Question: 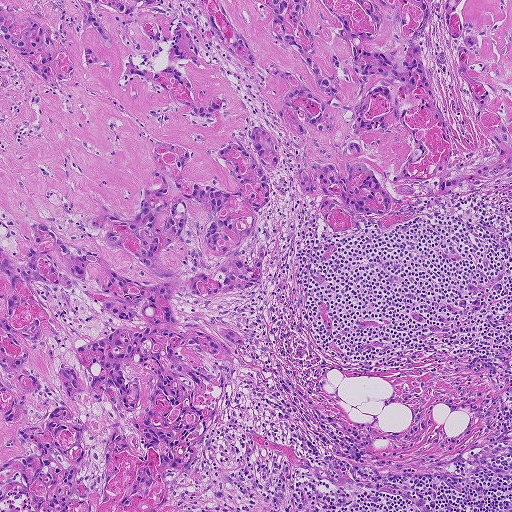
A 0.93-mm field of an H&E-stained sentinel lymph node from a breast-cancer patient (whole-slide image), shown at about 5×.
What fraction of the image area is metastatic tumour?

Choices:
 (A) about 5% or less
 (B) about 50% or more
 (C) about 10% to 20%
 (D) none: no tumour is outlined
 (E) about 25% to 45%

Answer: (B) about 50% or more
About 65% of the field is tumour.
Tumour region outline (a closed clockwise path, crop pixels): (0, 0), (511, 0), (511, 178), (412, 196), (415, 218), (384, 230), (360, 224), (340, 238), (322, 222), (321, 197), (297, 190), (295, 167), (265, 171), (264, 282), (208, 307), (246, 342), (233, 346), (239, 366), (195, 465), (166, 485), (160, 508), (0, 511).